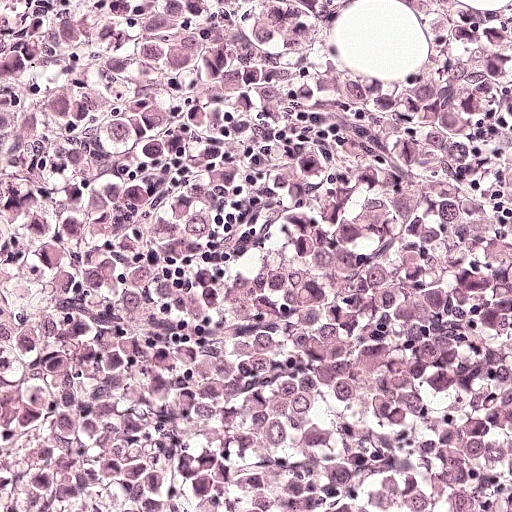
This is a crop of a whole-slide image: an H&E-stained breast-cancer sentinel lymph node section at roughly 20× magnification (the crop spans about 0.25 mm).
This field holds annotated metastatic tumour.
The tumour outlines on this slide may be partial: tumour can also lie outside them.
Metastatic tumour outline, simplified to 8 points and listed clockwise in crop pixels (x, y): (404, 200), (461, 211), (511, 275), (511, 511), (0, 511), (0, 327), (90, 306), (192, 254).
About 50% of the image area is annotated as tumour.